This is a crop of a whole-slide image: an H&E-stained breast-cancer sentinel lymph node section at roughly 2.5× magnification (the crop spans about 1.9 mm).
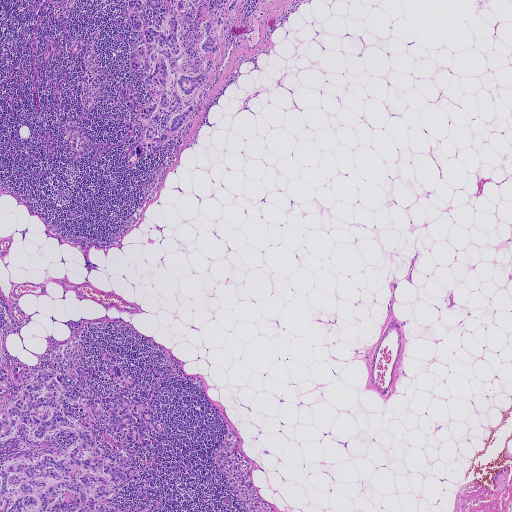
Outlines of four tumour regions, largest first (closed clockwise paths, crop pixels): region 1: (43, 369), (72, 376), (87, 404), (119, 393), (154, 410), (165, 436), (134, 418), (161, 444), (146, 449), (118, 436), (99, 406), (88, 407), (59, 399), (100, 457), (137, 468), (136, 481), (114, 485), (81, 471), (89, 495), (108, 484), (103, 504), (152, 511), (0, 511), (0, 414); region 2: (130, 0), (162, 0), (174, 14), (176, 0), (247, 0), (221, 33), (207, 81), (186, 97), (175, 87), (154, 135), (193, 105), (186, 123), (128, 165), (148, 124), (135, 112), (159, 98), (144, 78), (154, 62), (146, 56), (137, 69), (130, 61), (142, 30), (125, 21); region 3: (116, 366), (120, 369), (124, 376), (136, 380), (136, 384), (131, 390), (123, 388), (118, 381), (110, 376), (112, 367); region 4: (0, 368), (5, 372), (7, 375), (6, 379), (0, 385).
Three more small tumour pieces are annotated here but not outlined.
The annotated tumour makes up about 10% of the crop.